Image:
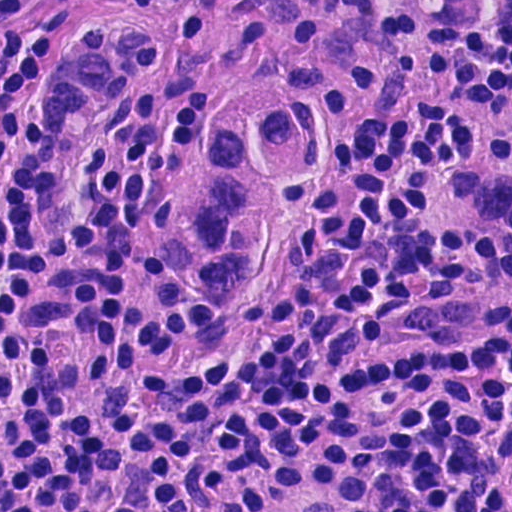
H&E-stained section of a sentinel lymph node (breast cancer), from a whole-slide image, viewed at about 40×: the field is about 0.12 mm across.
Question:
Which parts of this field are metastatic tumour?
Answer:
Tumour region outline (a closed clockwise path, crop pixels): (262, 80), (322, 100), (330, 162), (280, 197), (271, 259), (237, 311), (175, 304), (141, 250), (175, 194), (205, 113).
About 10% of the image area is annotated as tumour.